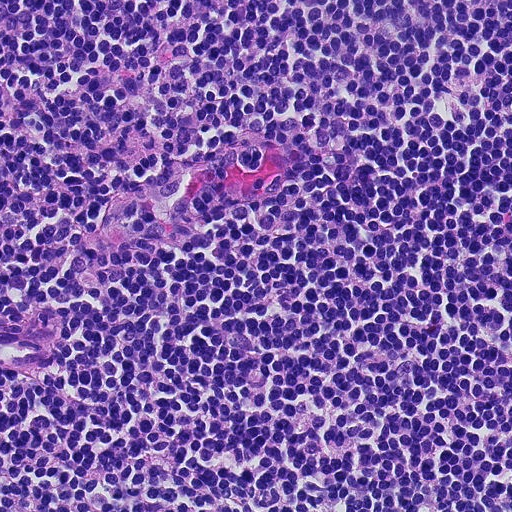
Lymph node section stained with H&E, from a whole-slide image of a breast-cancer sentinel node. Magnification about 20×, about 0.23 mm across the frame.
Question: Is there metastatic carcinoma in this field?
Answer: No: no metastatic tumour is outlined anywhere in this field.